A 2.0-mm field of an H&E-stained sentinel lymph node from a breast-cancer patient (whole-slide image), shown at about 2.5×.
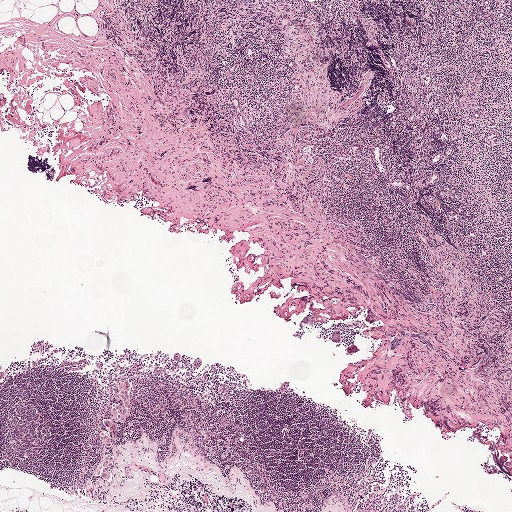
The outlined metastatic tumour's edge, as a closed clockwise path of 23 points: (128, 379), (130, 384), (128, 392), (130, 414), (126, 422), (118, 425), (119, 433), (117, 437), (105, 449), (105, 453), (112, 457), (112, 469), (107, 480), (103, 480), (99, 477), (102, 464), (99, 436), (104, 429), (104, 422), (110, 419), (113, 400), (116, 398), (116, 384).
Under 5% of this field is tumour.